Question: 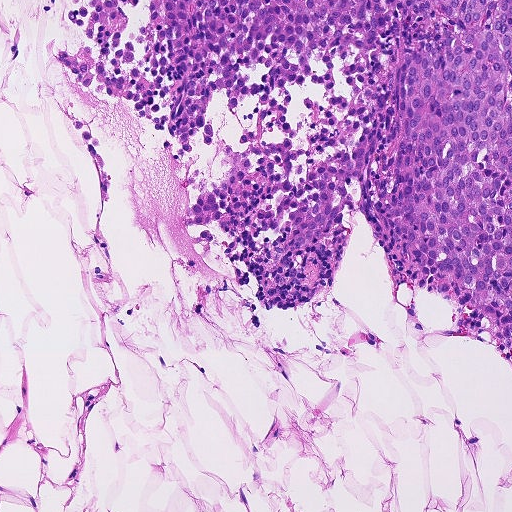
At roughly what magnification is this field shown?

Choices:
 (A) about 40×
 (B) about 10×
 (C) about 5×
 (D) about 20×
 (E) about 2.5×

Answer: (B) about 10×
H&E-stained section of a sentinel lymph node (breast cancer), from a whole-slide image, viewed at about 10×: the field is about 0.46 mm across.
This field holds annotated metastatic tumour.
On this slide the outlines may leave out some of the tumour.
Tumour region outline (a closed clockwise path, crop pixels): (511, 0), (511, 371), (473, 310), (394, 269), (360, 207), (299, 308), (236, 284), (235, 242), (180, 219), (247, 143), (260, 94), (230, 114), (220, 89), (211, 144), (202, 128), (184, 156), (56, 64), (87, 46), (94, 62), (96, 50), (67, 12).
The annotated tumour makes up about 40% of the crop.
Question: 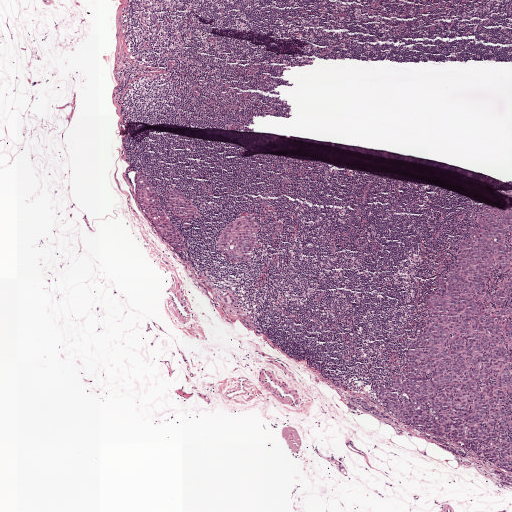
At roughly what magnification is this field shown?

Choices:
 (A) about 2.5×
 (B) about 5×
 (C) about 20×
 (D) about 40×
 (E) about 10×

Answer: (A) about 2.5×
A 2.0-mm field of an H&E-stained sentinel lymph node from a breast-cancer patient (whole-slide image), shown at about 2.5×.
Boundaries of five metastatic tumour regions, simplified and listed clockwise, largest first: region 1: (511, 188), (511, 486), (501, 482), (484, 459), (462, 457), (414, 428), (354, 411), (345, 397), (358, 395), (383, 406), (379, 389), (405, 369), (407, 348), (431, 312), (429, 293), (444, 290), (474, 214), (486, 197); region 2: (136, 171), (139, 171), (152, 183), (165, 215), (181, 232), (185, 248), (182, 252), (177, 252), (173, 248), (145, 220), (138, 204), (134, 187); region 3: (239, 217), (253, 218), (256, 222), (256, 233), (251, 255), (242, 263), (231, 264), (221, 258), (216, 242), (225, 227); region 4: (171, 188), (178, 189), (183, 193), (195, 206), (196, 211), (195, 216), (191, 219), (190, 225), (186, 228), (170, 213), (165, 203), (164, 197), (166, 192); region 5: (229, 291), (234, 294), (237, 302), (232, 306), (233, 308), (247, 315), (254, 328), (252, 329), (245, 326), (242, 317), (240, 315), (233, 315), (225, 310), (223, 306), (225, 305), (221, 297), (223, 294).
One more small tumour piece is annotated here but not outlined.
About 10% of this field is tumour.
Question: 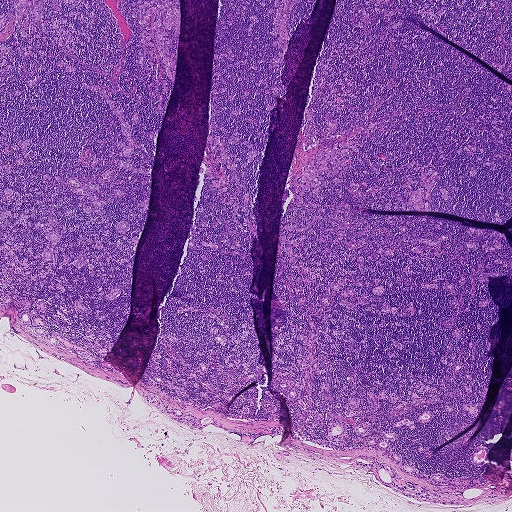
At roughly what magnification is this field shown?

Choices:
 (A) about 10×
 (B) about 2.5×
 (C) about 20×
 (D) about 40×
 (E) about 5×

Answer: (B) about 2.5×
H&E-stained section of a sentinel lymph node (breast cancer), from a whole-slide image, viewed at about 2.5×: the field is about 1.9 mm across.
Metastatic tumour is annotated in this field.
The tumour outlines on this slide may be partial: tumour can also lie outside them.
Outlines of four tumour regions, largest first (closed clockwise paths, crop pixels): region 1: (511, 0), (511, 80), (422, 25), (511, 85), (511, 217), (372, 210), (511, 246), (492, 348), (487, 351), (487, 323), (462, 332), (480, 414), (471, 425), (461, 433), (433, 449), (434, 451), (475, 425), (479, 420), (511, 476), (471, 462), (485, 446), (470, 441), (468, 437), (474, 428), (436, 452), (431, 452), (432, 448), (477, 417), (456, 398), (393, 430), (404, 464), (490, 482), (448, 497), (296, 436), (270, 384), (282, 197), (334, 10); region 2: (179, 0), (148, 212), (128, 232), (137, 246), (111, 218), (80, 215), (54, 249), (93, 269), (56, 274), (73, 312), (113, 288), (130, 295), (104, 358), (133, 385), (161, 331), (192, 364), (216, 347), (206, 313), (249, 330), (264, 382), (250, 414), (190, 388), (172, 402), (203, 421), (175, 420), (0, 305), (0, 180), (40, 209), (43, 173), (95, 179), (123, 140), (75, 73), (0, 87), (11, 3); region 3: (302, 0), (289, 15), (286, 94), (270, 110), (268, 142), (236, 172), (249, 193), (248, 216), (238, 214), (245, 233), (238, 250), (221, 245), (204, 260), (201, 245), (190, 250), (186, 244), (191, 224), (203, 220), (200, 236), (207, 241), (223, 236), (232, 215), (202, 160), (218, 3); region 4: (0, 128), (3, 128), (7, 132), (7, 138), (12, 143), (29, 138), (33, 142), (32, 154), (29, 160), (19, 166), (14, 163), (16, 157), (22, 156), (18, 152), (12, 152), (6, 149), (3, 145), (1, 138), (0, 137).
About 60% of the image area is annotated as tumour.
Question: 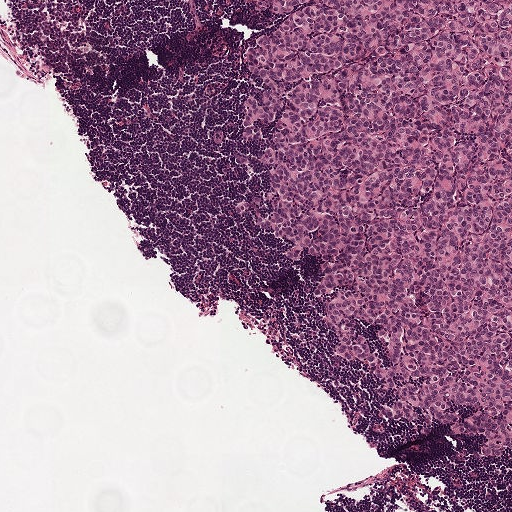
At roughly what magnification is this field shown?

Choices:
 (A) about 2.5×
 (B) about 5×
 (C) about 10×
 (D) about 40×
 (E) about 20×

Answer: (B) about 5×
Lymph node section stained with H&E, from a whole-slide image of a breast-cancer sentinel node. Magnification about 5×, about 1 mm across the frame.
Metastatic tumour outline, simplified to 12 points and listed clockwise in crop pixels (x, y): (511, 0), (506, 462), (486, 466), (479, 441), (387, 428), (368, 404), (367, 378), (318, 326), (319, 268), (277, 254), (232, 128), (242, 1).
Tumour covers about 40% of the frame.